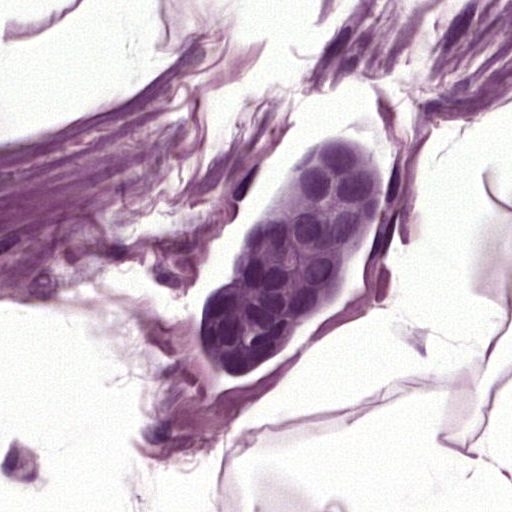
H&E-stained section of a sentinel lymph node (breast cancer), from a whole-slide image, viewed at about 40×: the field is about 0.12 mm across.
The outlined metastatic tumour's edge, as a closed clockwise path of 10 points: (339, 128), (370, 134), (385, 185), (370, 252), (331, 319), (281, 361), (230, 389), (201, 319), (234, 216), (287, 155).
The annotated tumour makes up about 10% of the crop.